This is a crop of a whole-slide image: an H&E-stained breast-cancer sentinel lymph node section at roughly 20× magnification (the crop spans about 0.26 mm).
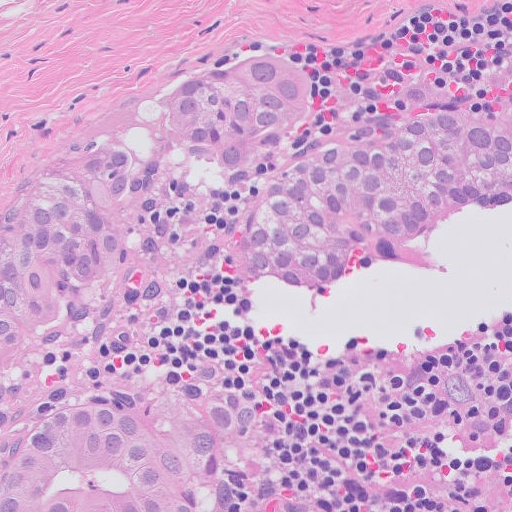
Outlines of two tumour regions, largest first (closed clockwise paths, crop pixels): region 1: (252, 43), (281, 44), (316, 80), (313, 109), (330, 132), (358, 128), (398, 87), (428, 82), (450, 102), (511, 104), (511, 215), (445, 228), (306, 290), (244, 286), (224, 264), (220, 234), (242, 178), (158, 264), (0, 373), (0, 204), (98, 112); region 2: (159, 366), (223, 383), (248, 402), (264, 428), (271, 462), (262, 494), (247, 511), (0, 511), (0, 443), (44, 401).
Tumour covers about 45% of the frame.